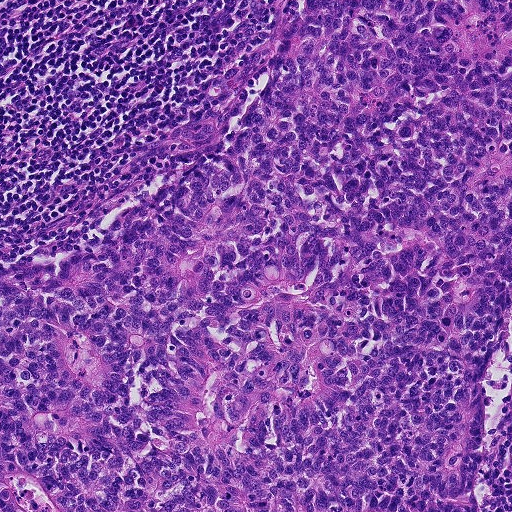
H&E-stained section of a sentinel lymph node (breast cancer), from a whole-slide image, viewed at about 10×: the field is about 0.46 mm across.
Tumour region outline (a closed clockwise path, crop pixels): (511, 0), (511, 309), (485, 408), (478, 511), (0, 511), (0, 263), (45, 263), (121, 200), (190, 164), (172, 130), (257, 94), (286, 2).
Tumour covers about 80% of the frame.